Question: 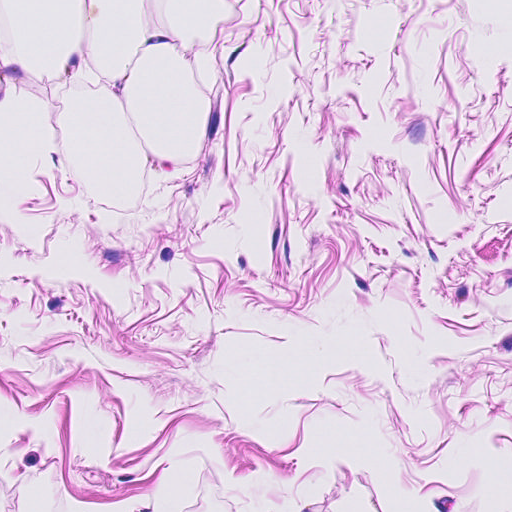
Which magnification is this H&E lymph node field most likely shown at?

Choices:
 (A) about 20×
 (B) about 40×
 (C) about 5×
 (D) about 2.5×
 (E) about 10×

Answer: (A) about 20×
H&E-stained section of a sentinel lymph node (breast cancer), from a whole-slide image, viewed at about 20×: the field is about 0.23 mm across.